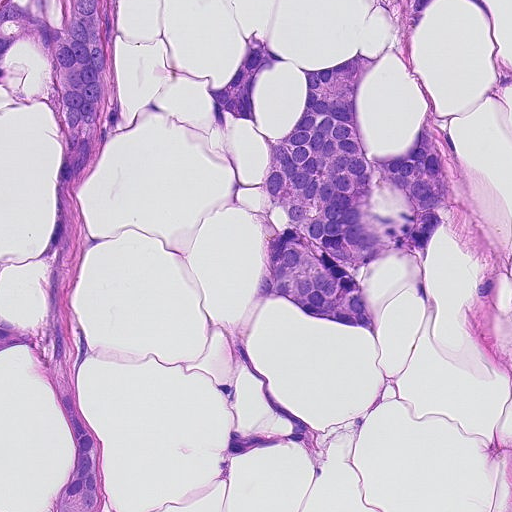
H&E-stained section of a sentinel lymph node (breast cancer), from a whole-slide image, viewed at about 20×: the field is about 0.23 mm across.
Four metastatic tumour regions, each outlined as a closed clockwise path in crop pixels (x, y), largest first: region 1: (389, 0), (448, 0), (429, 10), (412, 62), (452, 138), (457, 194), (412, 293), (376, 334), (253, 292), (258, 126), (210, 100), (206, 85), (230, 70), (256, 22), (270, 46), (321, 68), (372, 49), (388, 52); region 2: (0, 0), (111, 0), (104, 126), (72, 209), (78, 229), (68, 310), (84, 429), (98, 452), (101, 511), (52, 511), (70, 479), (74, 449), (64, 392), (50, 368), (28, 352), (0, 352), (0, 301), (40, 324), (52, 300), (60, 126), (44, 104), (16, 102), (0, 110); region 3: (491, 54), (511, 61), (511, 85), (490, 81); region 4: (458, 0), (491, 0), (499, 18), (490, 34), (478, 9).
The annotated tumour makes up about 30% of the crop.